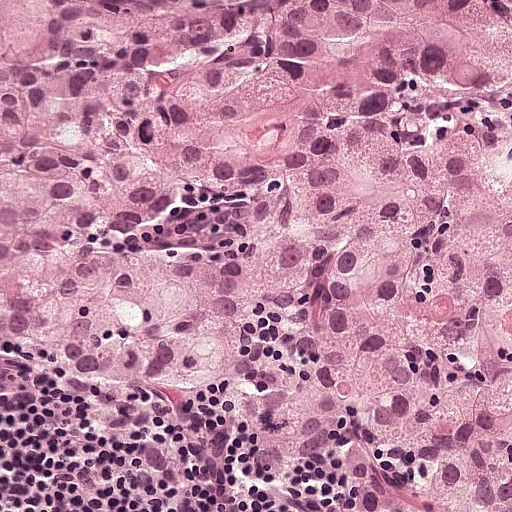
Lymph node section stained with H&E, from a whole-slide image of a breast-cancer sentinel node. Magnification about 20×, about 0.25 mm across the frame.
Metastatic tumour is annotated in this field.
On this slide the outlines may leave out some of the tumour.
Metastatic tumour outline, simplified to 14 points and listed clockwise in crop pixels (x, y): (0, 0), (511, 0), (511, 511), (438, 511), (434, 496), (379, 511), (342, 494), (327, 463), (281, 483), (238, 474), (230, 418), (195, 386), (84, 393), (0, 346).
The annotated tumour makes up about 85% of the crop.